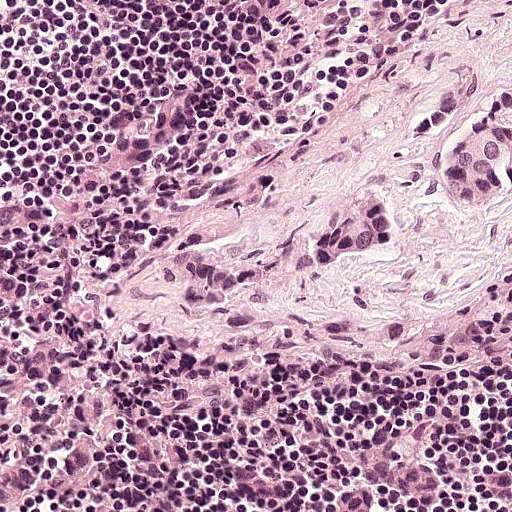
H&E-stained section of a sentinel lymph node (breast cancer), from a whole-slide image, viewed at about 20×: the field is about 0.25 mm across.
Outlines of four tumour regions, largest first (closed clockwise paths, crop pixels): region 1: (0, 185), (102, 202), (88, 288), (123, 462), (104, 468), (104, 490), (89, 507), (0, 511); region 2: (379, 196), (393, 201), (399, 225), (397, 236), (381, 246), (354, 252), (333, 268), (318, 274), (300, 271), (295, 264), (298, 240), (312, 234), (321, 219), (334, 209); region 3: (476, 123), (492, 134), (498, 134), (506, 142), (504, 170), (509, 174), (509, 190), (496, 204), (488, 206), (477, 206), (452, 194), (444, 175), (443, 159), (450, 146), (468, 134); region 4: (8, 122), (22, 136), (23, 144), (19, 156), (0, 173), (0, 128).
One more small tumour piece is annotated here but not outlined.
Tumour covers about 15% of the frame.